Question: 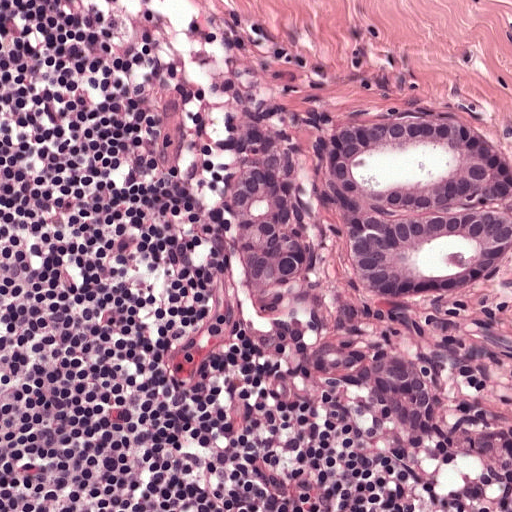
Lymph node section stained with H&E, from a whole-slide image of a breast-cancer sentinel node. Magnification about 20×, about 0.25 mm across the frame.
Roughly what share of this field is metastatic tumour?

Choices:
 (A) about 50% or more
 (B) none: no tumour is outlined
 (C) about 25% to 45%
 (D) about 5% or less
 (E) about 10% to 20%

Answer: (E) about 10% to 20%
About 20% of the field is tumour.
Boundaries of three metastatic tumour regions, simplified and listed clockwise, largest first: region 1: (394, 112), (461, 113), (511, 148), (511, 273), (468, 294), (380, 303), (362, 298), (338, 264), (314, 138); region 2: (252, 120), (288, 138), (317, 226), (316, 256), (265, 291), (243, 271), (231, 212), (232, 180); region 3: (324, 341), (369, 354), (363, 364), (381, 360), (405, 364), (424, 381), (435, 417), (430, 438), (402, 431), (366, 398), (354, 370), (360, 366), (332, 374), (313, 369), (309, 352).